Image:
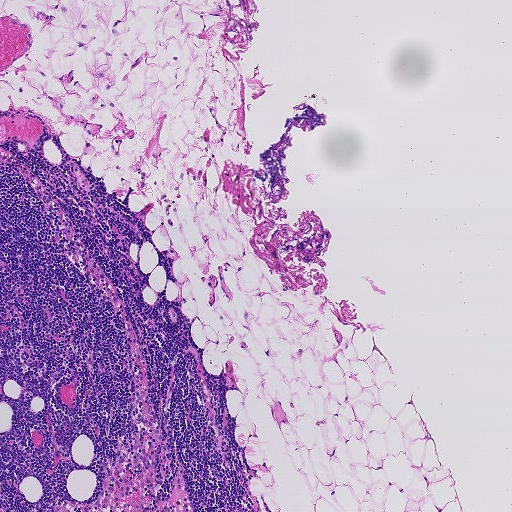
This is a crop of a whole-slide image: an H&E-stained breast-cancer sentinel lymph node section at roughly 5× magnification (the crop spans about 0.93 mm).
Question:
Is there metastatic carcinoma in this field?
Answer:
No: no metastatic tumour is outlined anywhere in this field.